Question: 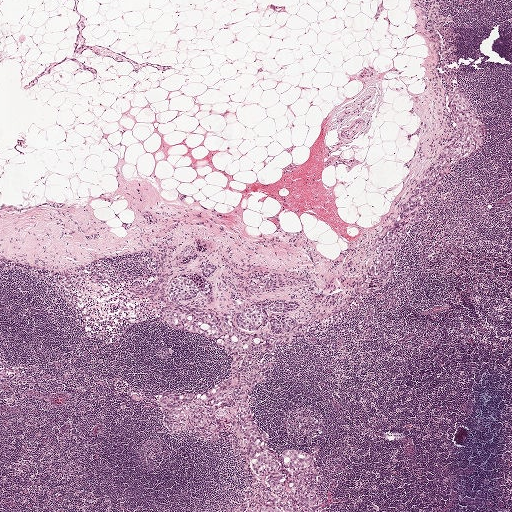
A 2.0-mm field of an H&E-stained sentinel lymph node from a breast-cancer patient (whole-slide image), shown at about 2.5×.
Estimate the proportion of this field that is metastatic tumour.

Choices:
 (A) none: no tumour is outlined
 (B) about 10% to 20%
 (C) about 25% to 45%
 (D) about 5% or less
 (E) about 50% or more

Answer: (B) about 10% to 20%
Boundaries of four metastatic tumour regions, simplified and listed clockwise, largest first: region 1: (298, 301), (292, 313), (269, 312), (294, 318), (307, 335), (295, 335), (295, 344), (279, 345), (261, 360), (269, 367), (266, 384), (251, 394), (258, 401), (249, 409), (280, 458), (301, 450), (320, 467), (321, 484), (310, 489), (321, 488), (316, 507), (326, 511), (233, 511), (244, 500), (247, 477), (229, 438), (168, 433), (159, 399), (223, 386), (230, 360), (215, 340), (168, 324), (160, 313), (190, 308), (223, 317), (234, 328), (236, 315), (249, 307); region 2: (458, 88), (487, 127), (488, 142), (475, 156), (458, 162), (436, 185), (421, 214), (426, 220), (412, 225), (406, 236), (391, 281), (373, 296), (363, 296), (359, 290), (376, 244), (401, 218), (401, 205), (409, 200), (444, 149), (458, 140), (460, 134), (448, 101), (452, 90); region 3: (181, 273), (189, 275), (199, 289), (204, 286), (203, 278), (208, 279), (214, 286), (214, 293), (205, 296), (197, 293), (196, 299), (183, 302), (168, 300), (167, 293), (170, 286); region 4: (206, 260), (209, 262), (214, 266), (215, 274), (211, 276), (204, 276), (202, 273), (203, 262).
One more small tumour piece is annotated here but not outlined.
About 10% of the field is tumour.